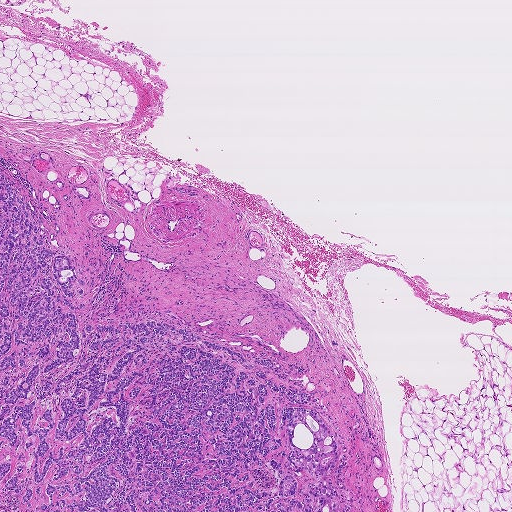
Lymph node section stained with H&E, from a whole-slide image of a breast-cancer sentinel node. Magnification about 2.5×, about 1.9 mm across the frame.
This field holds annotated metastatic tumour.
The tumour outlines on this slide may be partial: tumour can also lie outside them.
Tumour region outline (a closed clockwise path, crop pixels): (0, 174), (55, 251), (41, 274), (66, 255), (85, 283), (67, 298), (86, 308), (61, 305), (80, 336), (88, 323), (167, 323), (252, 363), (267, 359), (277, 384), (310, 393), (302, 406), (336, 445), (328, 475), (341, 508), (0, 511).
The annotated tumour makes up about 25% of the crop.